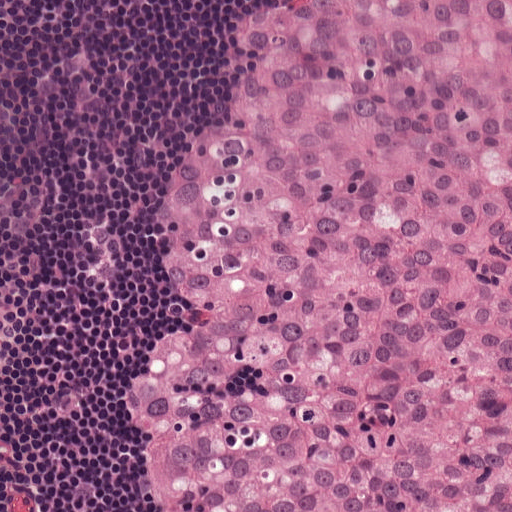
This is a crop of a whole-slide image: an H&E-stained breast-cancer sentinel lymph node section at roughly 20× magnification (the crop spans about 0.25 mm).
One metastatic tumour region; its boundary, reduced to 7 corners and listed clockwise: (252, 0), (511, 0), (511, 511), (126, 511), (116, 396), (150, 200), (177, 106).
About 70% of this field is tumour.